Question: 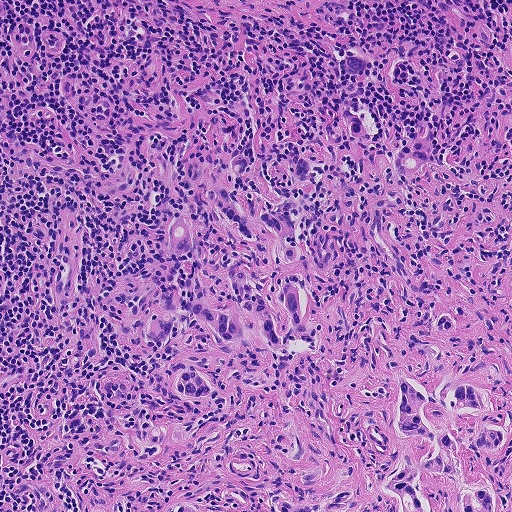
H&E-stained section of a sentinel lymph node (breast cancer), from a whole-slide image, viewed at about 10×: the field is about 0.46 mm across.
About how much of this crop is taken up by metastatic carcinoma?

Choices:
 (A) about 10% to 20%
 (B) about 5% or less
 (C) about 50% or more
 (D) about 25% to 45%
 (E) none: no tumour is outlined

Answer: (A) about 10% to 20%
Outlines of eight tumour regions, largest first (closed clockwise paths, crop pixels): region 1: (398, 364), (437, 391), (452, 381), (484, 385), (498, 410), (511, 410), (511, 511), (271, 509), (282, 496), (336, 491), (398, 459), (406, 449), (392, 438); region 2: (294, 280), (302, 292), (303, 306), (307, 320), (307, 335), (294, 331), (279, 305), (276, 318), (280, 332), (287, 345), (275, 352), (266, 342), (256, 314), (242, 312), (250, 298), (279, 299), (280, 282); region 3: (179, 360), (192, 365), (204, 374), (211, 386), (210, 400), (196, 401), (181, 399), (169, 391), (172, 377); region 4: (434, 132), (431, 151), (425, 165), (410, 175), (400, 174), (391, 162), (396, 148), (408, 140); region 5: (213, 185), (228, 190), (251, 227), (255, 241), (248, 243), (237, 234), (220, 210), (203, 196); region 6: (181, 300), (194, 301), (220, 311), (232, 320), (238, 333), (231, 345), (218, 336), (208, 325), (194, 317); region 7: (361, 56), (368, 60), (358, 88), (349, 98), (341, 87), (350, 75), (343, 60); region 8: (188, 499), (203, 511), (163, 511), (172, 504).
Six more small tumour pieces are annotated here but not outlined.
About 10% of the field is tumour.